Question: 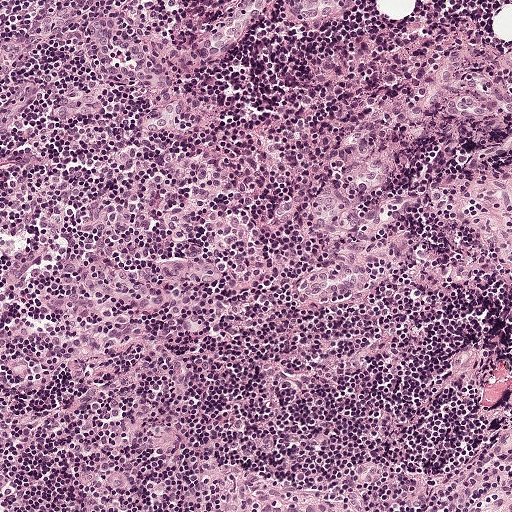
Which magnification is this H&E lymph node field most likely shown at?

Choices:
 (A) about 5×
 (B) about 10×
 (C) about 20×
 (D) about 2.5×
 (E) about 40×

Answer: (B) about 10×
H&E-stained section of a sentinel lymph node (breast cancer), from a whole-slide image, viewed at about 10×: the field is about 0.5 mm across.